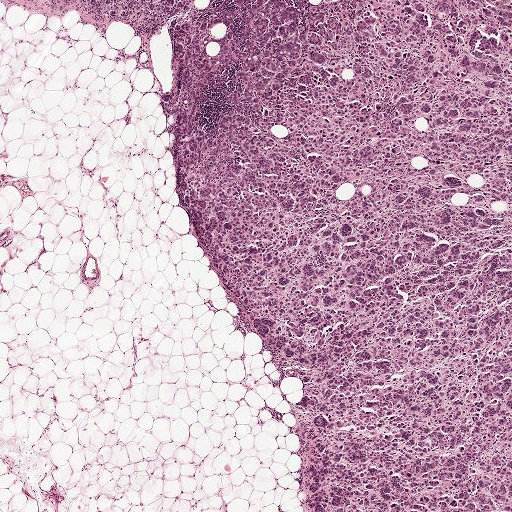
A 2.0-mm field of an H&E-stained sentinel lymph node from a breast-cancer patient (whole-slide image), shown at about 2.5×.
Tumour region outline (a closed clockwise path, crop pixels): (82, 0), (193, 0), (207, 16), (232, 0), (511, 0), (511, 511), (308, 508), (315, 442), (298, 371), (233, 300), (181, 194), (177, 120), (160, 100), (177, 77), (171, 35), (158, 19), (98, 14).
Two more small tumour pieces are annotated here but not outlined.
About 55% of this field is tumour.